Lymph node section stained with H&E, from a whole-slide image of a breast-cancer sentinel node. Magnification about 10×, about 0.5 mm across the frame.
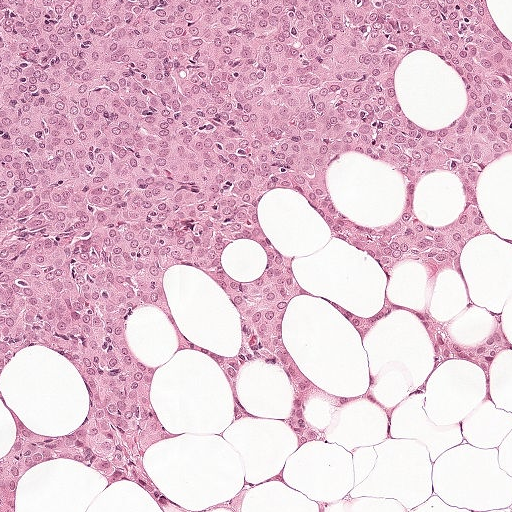
Metastatic tumour outline, simplified to 33 points and listed clockwise in crop pixels (x, y): (0, 0), (489, 0), (511, 34), (511, 158), (478, 191), (511, 245), (469, 232), (456, 270), (385, 271), (304, 189), (255, 220), (358, 310), (390, 296), (419, 311), (361, 337), (334, 299), (292, 294), (284, 342), (338, 434), (291, 449), (149, 303), (126, 334), (179, 435), (141, 464), (183, 511), (65, 455), (0, 511), (11, 409), (46, 436), (86, 417), (59, 346), (12, 354), (0, 387).
The outline encloses six non-tumour holes totalling about 10% of the region's area.
Tumour covers about 60% of the frame.